Question: 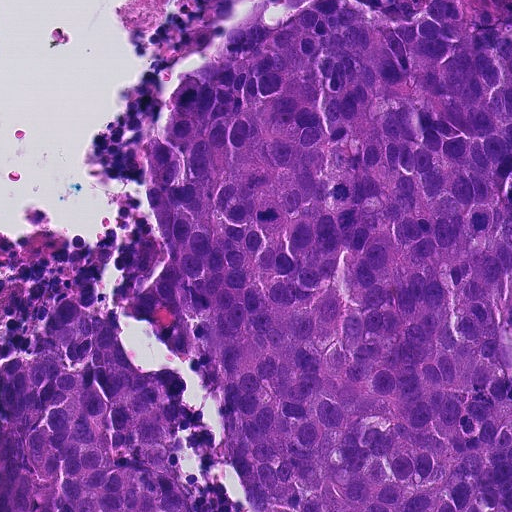
About what magnification does this crop show?

Choices:
 (A) about 2.5×
 (B) about 40×
 (C) about 20×
 (D) about 10×
 (E) about 5×

Answer: (C) about 20×
This is a crop of a whole-slide image: an H&E-stained breast-cancer sentinel lymph node section at roughly 20× magnification (the crop spans about 0.23 mm).
Two metastatic tumour regions, each outlined as a closed clockwise path in crop pixels (x, y), largest first: region 1: (285, 0), (371, 0), (393, 12), (417, 0), (481, 0), (505, 26), (511, 511), (225, 511), (228, 458), (202, 380), (117, 294), (149, 258), (153, 130), (210, 58); region 2: (58, 287), (100, 296), (125, 332), (138, 372), (174, 396), (180, 484), (198, 511), (0, 511), (0, 366).
Tumour covers about 75% of the frame.
Question: 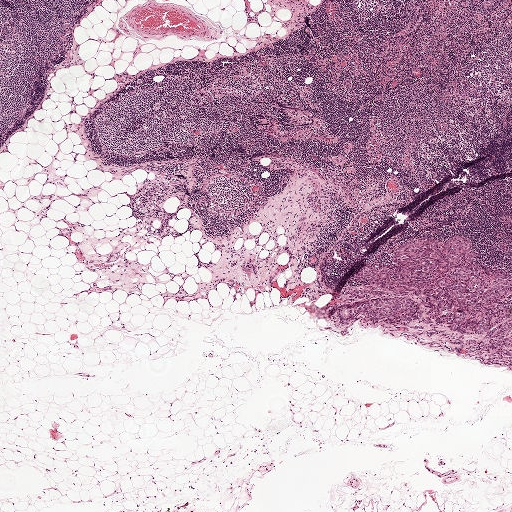
About what magnification does this crop show?

Choices:
 (A) about 2.5×
 (B) about 5×
 (C) about 10×
 (D) about 40×
 (E) about 20×

Answer: (A) about 2.5×
A 2.0-mm field of an H&E-stained sentinel lymph node from a breast-cancer patient (whole-slide image), shown at about 2.5×.
One metastatic tumour region; its boundary, reduced to 22 corners and listed clockwise: (467, 238), (484, 263), (511, 275), (511, 293), (503, 305), (511, 306), (511, 366), (475, 360), (441, 335), (425, 336), (427, 324), (423, 331), (378, 327), (357, 318), (337, 325), (342, 305), (391, 294), (357, 276), (360, 269), (390, 264), (395, 248), (410, 240).
Tumour covers about 5% of the frame.
Question: 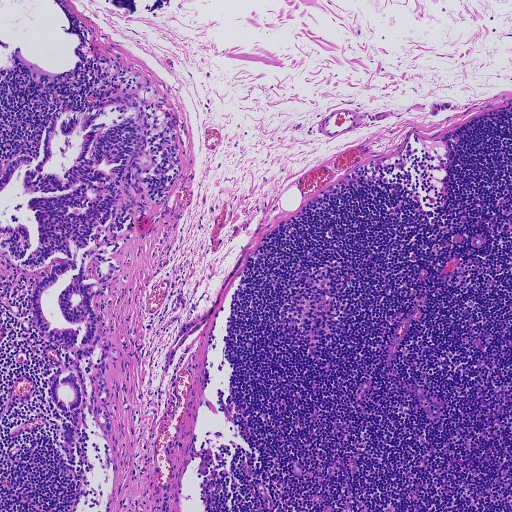
About what magnification does this crop show?

Choices:
 (A) about 20×
 (B) about 5×
 (C) about 40×
 (D) about 10×
 (E) about 2.5×

Answer: (B) about 5×
A 0.93-mm field of an H&E-stained sentinel lymph node from a breast-cancer patient (whole-slide image), shown at about 5×.
Five metastatic tumour regions, each outlined as a closed clockwise path in crop pixels (x, y), largest first: region 1: (142, 81), (139, 98), (154, 162), (146, 178), (149, 208), (109, 256), (121, 270), (108, 294), (93, 298), (103, 360), (89, 375), (35, 323), (37, 282), (68, 258), (56, 253), (46, 265), (24, 270), (0, 249), (0, 175), (19, 154), (37, 161), (58, 110), (92, 108); region 2: (72, 365), (83, 390), (83, 400), (78, 438), (74, 447), (69, 448), (65, 443), (61, 425), (63, 421), (72, 425), (73, 414), (60, 411), (54, 404), (50, 394), (53, 376), (58, 370); region 3: (98, 405), (108, 412), (111, 421), (111, 430), (108, 438), (96, 424); region 4: (98, 372), (106, 378), (108, 387), (109, 397), (106, 405), (100, 400), (96, 391); region 5: (0, 265), (11, 281), (11, 288), (6, 294), (0, 297).
About 10% of this field is tumour.
Question: 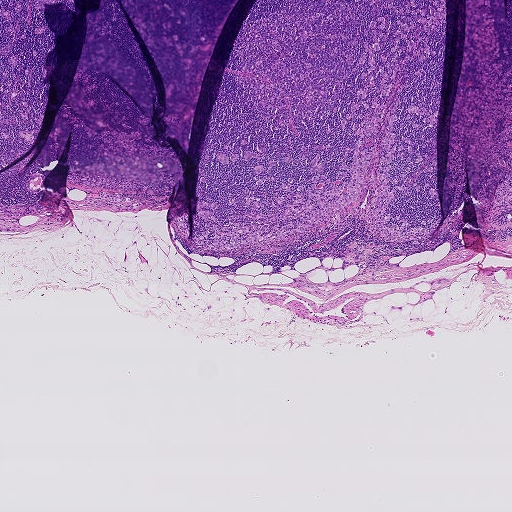
About what magnification does this crop show?

Choices:
 (A) about 40×
 (B) about 5×
 (C) about 20×
 (D) about 10×
 (E) about 2.5×

Answer: (E) about 2.5×
This is a crop of a whole-slide image: an H&E-stained breast-cancer sentinel lymph node section at roughly 2.5× magnification (the crop spans about 1.9 mm).
Metastatic tumour is annotated in this field.
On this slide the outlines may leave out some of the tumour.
Boundaries of four metastatic tumour regions, simplified and listed clockwise, largest first: region 1: (446, 0), (437, 54), (409, 63), (421, 76), (400, 95), (438, 109), (440, 208), (422, 188), (388, 213), (441, 214), (424, 240), (381, 241), (348, 216), (214, 253), (184, 243), (166, 222), (165, 201), (73, 206), (27, 189), (41, 173), (26, 168), (24, 164), (30, 155), (3, 171), (35, 148), (27, 165), (39, 154), (66, 198), (69, 167), (176, 186), (167, 221), (195, 213), (201, 158), (241, 139), (290, 152), (292, 132), (238, 90), (248, 13); region 2: (465, 0), (511, 0), (511, 206), (504, 207), (495, 223), (484, 223), (468, 197), (451, 230), (439, 236), (436, 232), (449, 201), (446, 175), (450, 119); region 3: (0, 0), (74, 0), (74, 13), (66, 3), (46, 4), (46, 18), (56, 34), (55, 47), (46, 56), (48, 75), (43, 78), (43, 50), (35, 58), (18, 59), (32, 74), (31, 86), (21, 89), (16, 101), (27, 100), (35, 111), (44, 114), (34, 144), (0, 170), (33, 143), (24, 142), (17, 136), (16, 127), (12, 125), (4, 126), (3, 131), (10, 136), (6, 139), (2, 136); region 4: (0, 201), (5, 205), (27, 204), (35, 201), (46, 209), (39, 213), (12, 219), (0, 224).
About 25% of the image area is annotated as tumour.